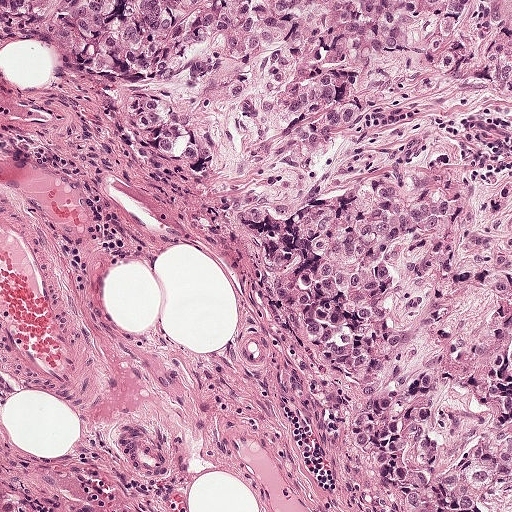
This is a crop of a whole-slide image: an H&E-stained breast-cancer sentinel lymph node section at roughly 10× magnification (the crop spans about 0.5 mm).
Two metastatic tumour regions, each outlined as a closed clockwise path in crop pixels (x, y), largest first: region 1: (0, 0), (511, 0), (511, 511), (393, 511), (348, 419), (175, 164), (56, 70), (0, 45); region 2: (0, 495), (8, 500), (14, 504), (19, 505), (30, 511), (0, 511).
About 55% of this field is tumour.